This is a crop of a whole-slide image: an H&E-stained breast-cancer sentinel lymph node section at roughly 2.5× magnification (the crop spans about 2.0 mm).
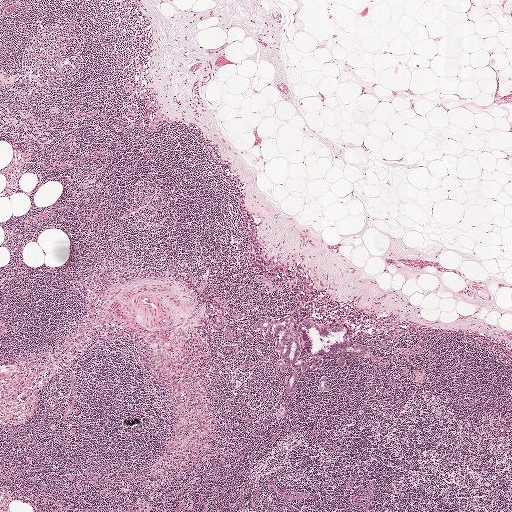
Three metastatic tumour regions, each outlined as a closed clockwise path in crop pixels (x, y), largest first: region 1: (288, 316), (300, 322), (312, 319), (324, 327), (333, 321), (347, 322), (354, 329), (355, 341), (369, 346), (371, 356), (350, 357), (341, 369), (335, 356), (316, 372), (299, 371), (295, 394), (288, 394), (286, 374), (275, 365), (278, 354), (272, 336), (257, 330), (255, 322), (261, 317); region 2: (325, 376), (326, 377), (327, 379), (328, 385), (329, 389), (329, 390), (328, 391), (322, 391), (317, 390), (318, 384), (319, 379), (321, 377); region 3: (281, 405), (285, 406), (286, 410), (284, 417), (279, 420), (276, 420), (275, 418), (275, 416), (278, 407).
Under 5% of this field is tumour.